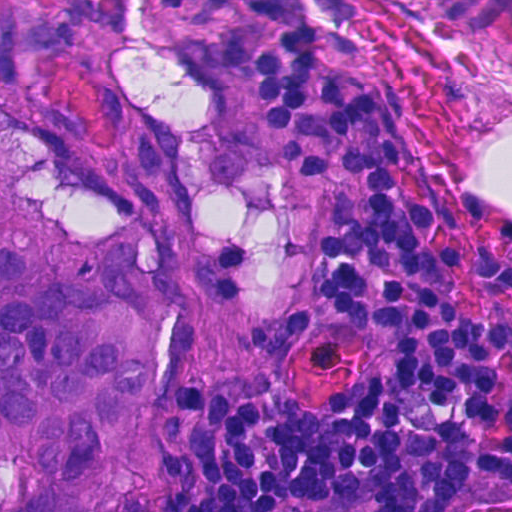
H&E-stained section of a sentinel lymph node (breast cancer), from a whole-slide image, viewed at about 40×: the field is about 0.12 mm across.
One metastatic tumour region; its boundary, reduced to 8 corners and listed clockwise: (0, 139), (14, 182), (84, 241), (129, 229), (152, 297), (153, 369), (122, 511), (0, 511).
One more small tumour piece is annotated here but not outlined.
Tumour covers about 20% of the frame.